Question: 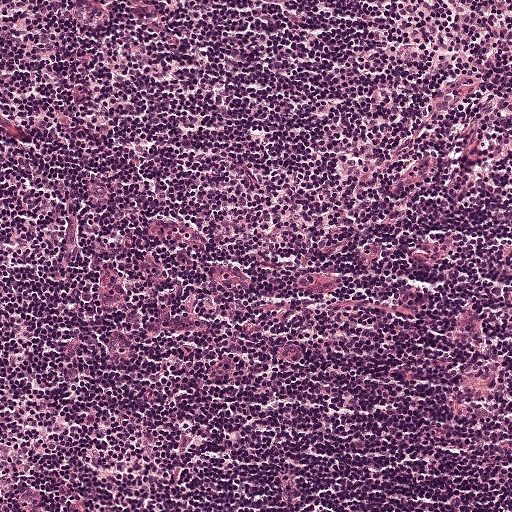
At roughly what magnification is this field shown?

Choices:
 (A) about 5×
 (B) about 20×
 (C) about 2.5×
 (D) about 10×
 (E) about 40×

Answer: (D) about 10×
Lymph node section stained with H&E, from a whole-slide image of a breast-cancer sentinel node. Magnification about 10×, about 0.5 mm across the frame.